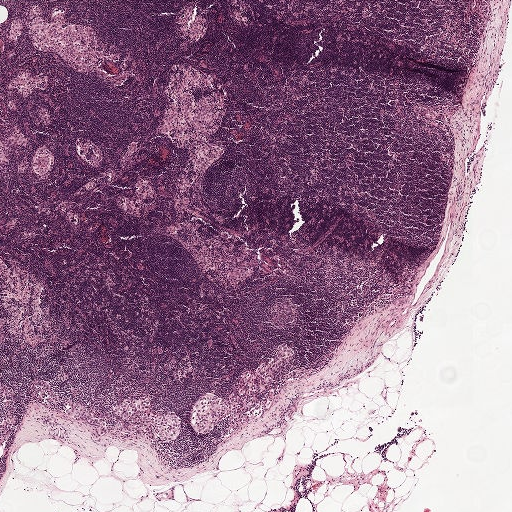
A 2.0-mm field of an H&E-stained sentinel lymph node from a breast-cancer patient (whole-slide image), shown at about 2.5×.
Question: Does this lymph node field contain metastatic tumour?
Answer: Yes.
Outlines of three tumour regions, largest first (closed clockwise paths, crop pixels): region 1: (282, 341), (289, 342), (295, 347), (295, 354), (273, 381), (260, 390), (252, 409), (253, 416), (238, 429), (228, 429), (230, 421), (227, 415), (206, 434), (199, 434), (192, 431), (190, 418), (199, 394), (209, 391), (222, 398), (231, 395), (242, 372), (257, 368), (275, 354); region 2: (129, 395), (140, 395), (152, 399), (155, 412), (171, 411), (180, 416), (180, 430), (173, 442), (166, 443), (160, 441), (155, 443), (150, 443), (142, 427), (127, 440), (122, 441), (118, 438), (115, 431), (114, 408); region 3: (80, 402), (95, 411), (108, 411), (108, 416), (104, 418), (108, 425), (108, 433), (97, 434), (89, 425), (66, 414), (64, 412), (66, 407).
The annotated tumour makes up under 5% of the crop.